Image:
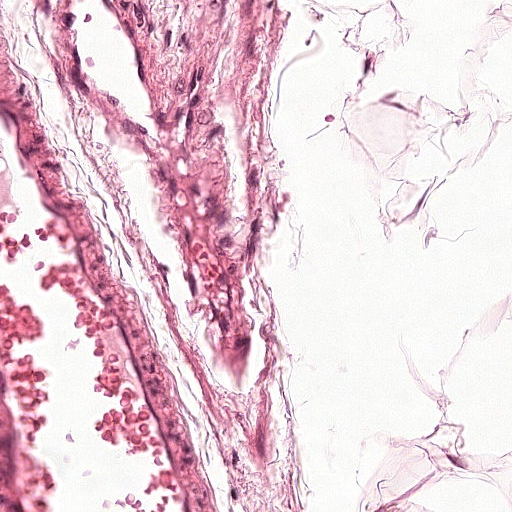
Lymph node section stained with H&E, from a whole-slide image of a breast-cancer sentinel node. Magnification about 20×, about 0.25 mm across the frame.
Question:
Is any metastatic breast cancer visible in this crop?
Answer:
No. No metastatic tumour is outlined in this field.